Image:
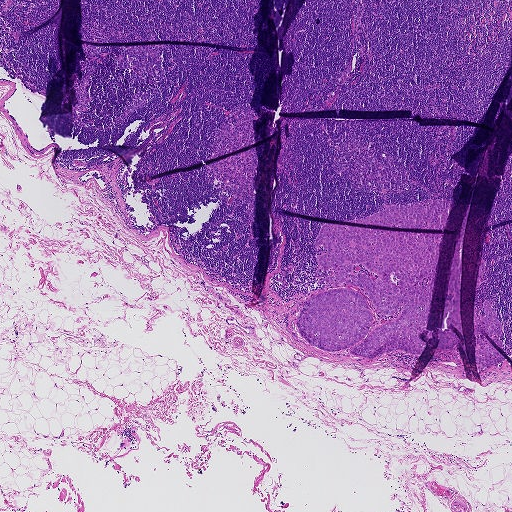
Lymph node section stained with H&E, from a whole-slide image of a breast-cancer sentinel node. Magnification about 2.5×, about 1.9 mm across the frame.
Question:
Is any metastatic breast cancer visible in this crop?
Answer:
Yes.
Outlines of three tumour regions, largest first (closed clockwise paths, crop pixels): region 1: (322, 225), (441, 235), (425, 326), (418, 335), (425, 343), (419, 353), (349, 353), (368, 333), (331, 352), (305, 341), (298, 318), (315, 295), (355, 291), (372, 313), (370, 329), (397, 318), (402, 307), (383, 314), (362, 289), (324, 279), (336, 269), (318, 264), (328, 250), (314, 245); region 2: (436, 199), (451, 202), (443, 229), (365, 224), (349, 221), (370, 215), (393, 204), (401, 206), (415, 202), (427, 206); region 3: (487, 298), (496, 312), (502, 327), (500, 335), (494, 336), (502, 341), (505, 351), (487, 330), (479, 328), (479, 331), (505, 359), (493, 366), (485, 366), (481, 366), (476, 359), (474, 334), (474, 306), (478, 307), (481, 315), (486, 316), (483, 313), (482, 304), (484, 300).
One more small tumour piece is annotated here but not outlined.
The annotated tumour makes up about 5% of the crop.